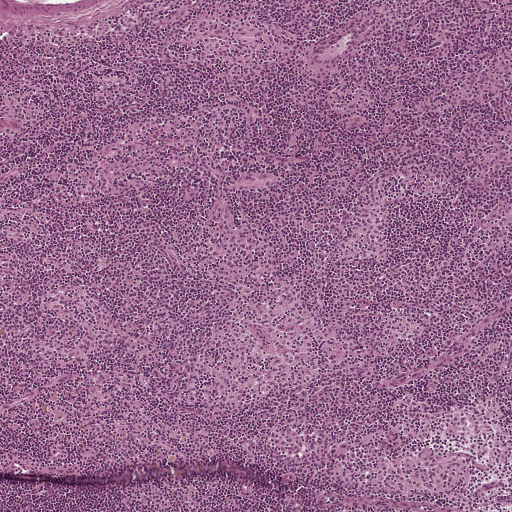
This is a crop of a whole-slide image: an H&E-stained breast-cancer sentinel lymph node section at roughly 5× magnification (the crop spans about 1 mm).